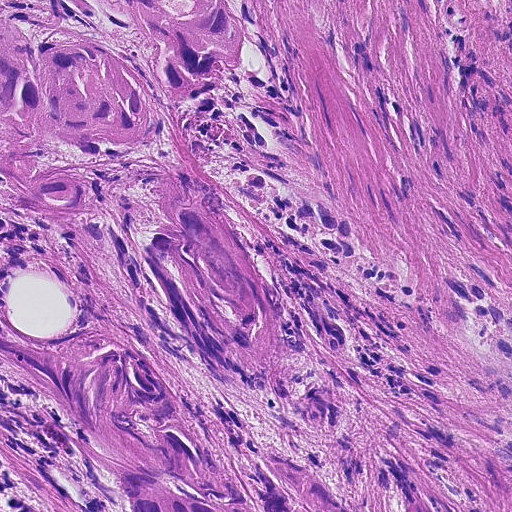
H&E-stained section of a sentinel lymph node (breast cancer), from a whole-slide image, viewed at about 20×: the field is about 0.23 mm across.
Tumour region outline (a closed clockwise path, crop pixels): (0, 0), (247, 0), (256, 22), (247, 65), (210, 90), (192, 131), (298, 313), (305, 355), (276, 387), (233, 396), (345, 511), (0, 511).
About 50% of this field is tumour.